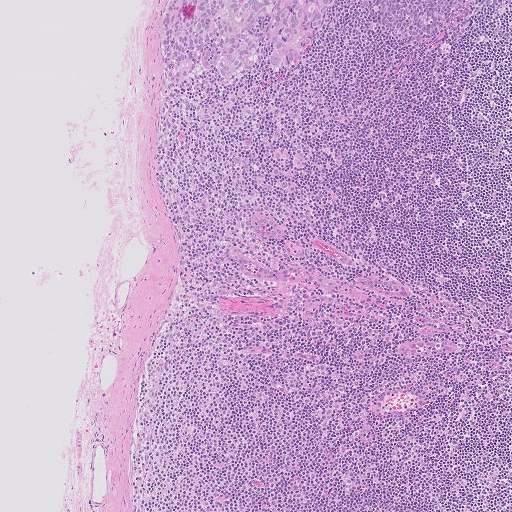
A 1.0-mm field of an H&E-stained sentinel lymph node from a breast-cancer patient (whole-slide image), shown at about 5×.
Tumour region outline (a closed clockwise path, crop pixels): (167, 0), (343, 0), (292, 69), (273, 73), (266, 66), (255, 66), (229, 80), (219, 76), (223, 56), (210, 42), (202, 48), (196, 68), (177, 86), (167, 86), (160, 67).
About 5% of the image area is annotated as tumour.